Question: 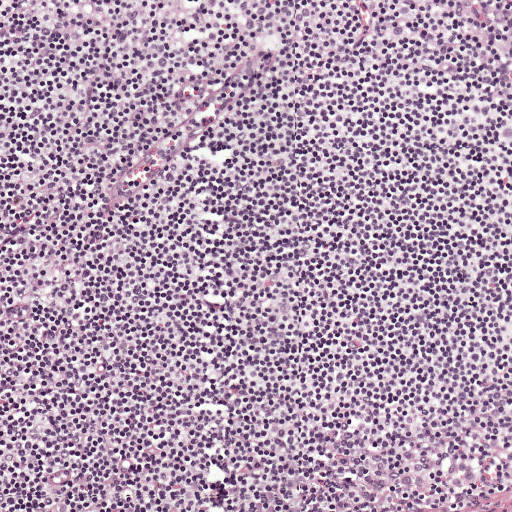
At roughly what magnification is this field shown?

Choices:
 (A) about 5×
 (B) about 10×
 (C) about 2.5×
 (D) about 20×
 (E) about 40×

Answer: (B) about 10×
H&E-stained section of a sentinel lymph node (breast cancer), from a whole-slide image, viewed at about 10×: the field is about 0.5 mm across.